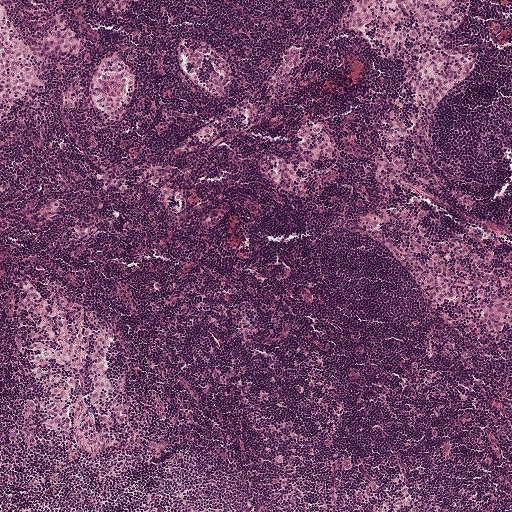
A 1-mm field of an H&E-stained sentinel lymph node from a breast-cancer patient (whole-slide image), shown at about 5×.